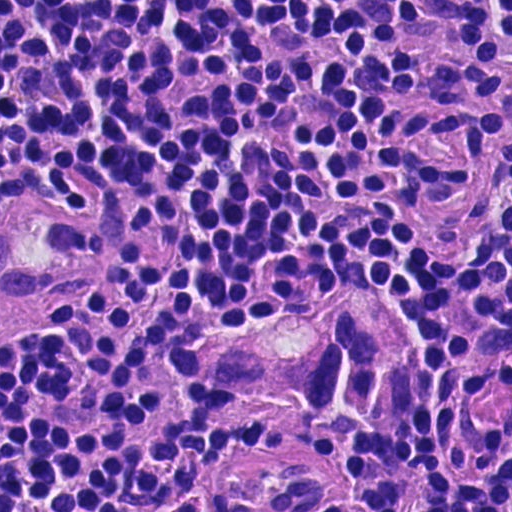
H&E-stained section of a sentinel lymph node (breast cancer), from a whole-slide image, viewed at about 40×: the field is about 0.12 mm across.
One metastatic tumour region; its boundary, reduced to 8 corners and listed clockwise: (381, 291), (428, 377), (428, 435), (370, 451), (266, 394), (211, 377), (159, 346), (328, 310).
The annotated tumour makes up about 10% of the crop.